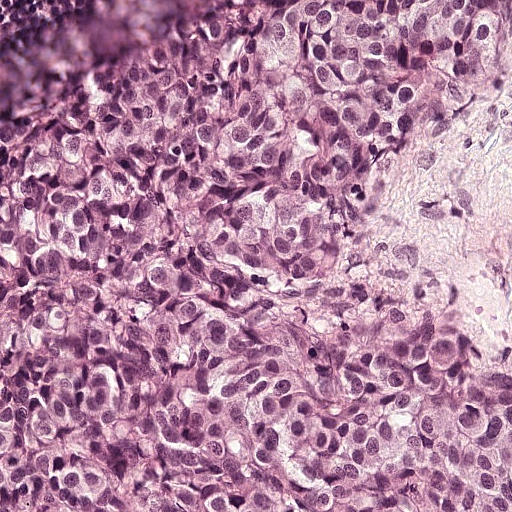
A 0.25-mm field of an H&E-stained sentinel lymph node from a breast-cancer patient (whole-slide image), shown at about 20×.
Metastatic tumour outline, simplified to 11 points and listed clockwise in crop pixels (x, y): (511, 0), (511, 71), (489, 117), (450, 164), (356, 238), (342, 300), (511, 361), (511, 511), (0, 511), (0, 137), (239, 4).
About 85% of this field is tumour.